A 0.25-mm field of an H&E-stained sentinel lymph node from a breast-cancer patient (whole-slide image), shown at about 20×.
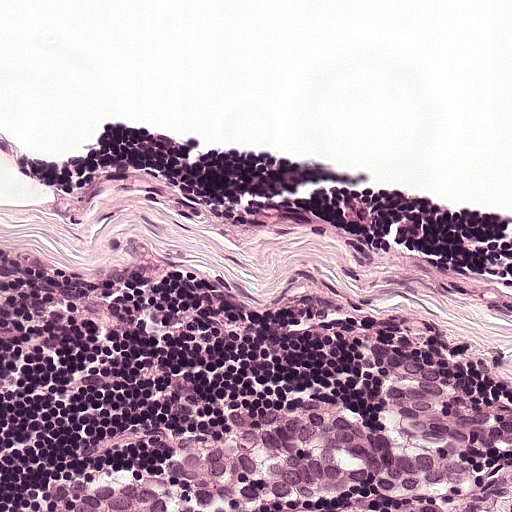
This field holds annotated metastatic tumour.
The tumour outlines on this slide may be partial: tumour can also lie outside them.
The outlined metastatic tumour's edge, as a closed clockwise path of 23 points: (439, 380), (511, 418), (511, 438), (482, 446), (482, 472), (460, 488), (385, 488), (357, 479), (262, 508), (182, 511), (64, 511), (52, 492), (52, 483), (73, 471), (152, 464), (188, 432), (220, 424), (238, 406), (276, 410), (335, 400), (379, 422), (387, 418), (383, 385).
About 15% of the image area is annotated as tumour.